Image:
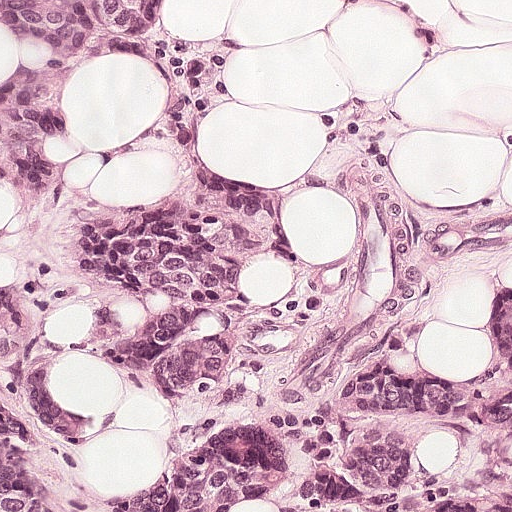
Lymph node section stained with H&E, from a whole-slide image of a breast-cancer sentinel node. Magnification about 20×, about 0.25 mm across the frame.
Question:
Show where the tumour is in this image.
Answer:
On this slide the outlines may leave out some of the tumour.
Tumour region outline (a closed clockwise path, crop pixels): (0, 0), (307, 0), (424, 157), (424, 175), (460, 193), (511, 279), (511, 511), (0, 511).
About 90% of the image area is annotated as tumour.